Question: 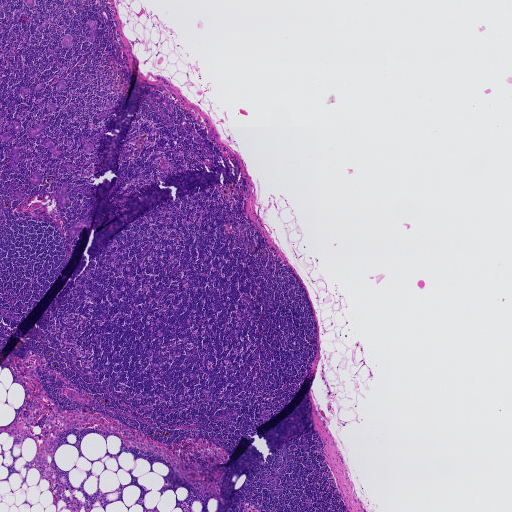
This is a crop of a whole-slide image: an H&E-stained breast-cancer sentinel lymph node section at roughly 2.5× magnification (the crop spans about 1.9 mm).
Roughly what share of this field is metastatic tumour?

Choices:
 (A) about 25% to 45%
 (B) about 10% to 20%
 (C) about 5% or less
 (D) none: no tumour is outlined
 (E) about 50% or more

Answer: (C) about 5% or less
Outlines of eight tumour regions, largest first (closed clockwise paths, crop pixels): region 1: (150, 91), (165, 96), (172, 104), (172, 109), (170, 110), (156, 101), (154, 101), (150, 105), (146, 99), (148, 92); region 2: (85, 219), (90, 224), (88, 229), (83, 230), (81, 234), (76, 237), (72, 237), (69, 230), (72, 224); region 3: (66, 182), (68, 185), (67, 192), (68, 200), (68, 202), (66, 207), (62, 208), (60, 207), (59, 205), (58, 197), (55, 196), (55, 194), (56, 193), (58, 194), (59, 198), (62, 191), (62, 186), (63, 183); region 4: (41, 122), (44, 122), (46, 123), (47, 125), (47, 127), (38, 136), (33, 137), (28, 137), (27, 135), (27, 132); region 5: (46, 138), (48, 138), (53, 141), (56, 151), (61, 151), (61, 154), (57, 156), (56, 158), (54, 158), (52, 156), (52, 154), (47, 147), (45, 148), (44, 146), (44, 141); region 6: (18, 145), (20, 147), (20, 157), (17, 164), (18, 169), (16, 170), (13, 169), (11, 160), (14, 156), (13, 147); region 7: (103, 8), (105, 8), (108, 13), (111, 25), (110, 26), (105, 24), (102, 20), (99, 14), (99, 11), (101, 9); region 8: (89, 19), (93, 21), (95, 20), (97, 22), (96, 27), (97, 34), (96, 36), (94, 37), (92, 36), (90, 31), (88, 22).
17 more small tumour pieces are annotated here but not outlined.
Under 5% of the field is tumour.